Question: 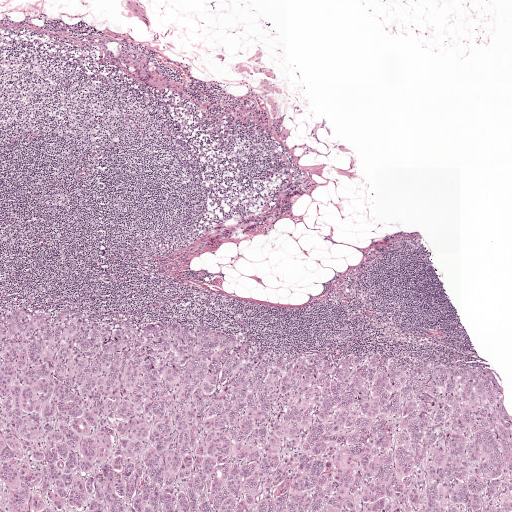
Lymph node section stained with H&E, from a whole-slide image of a breast-cancer sentinel node. Magnification about 2.5×, about 2.0 mm across the frame.
What fraction of the image area is metastatic tumour?

Choices:
 (A) about 50% or more
 (B) none: no tumour is outlined
 (C) about 10% to 20%
 (D) about 5% or less
 (E) about 25% to 45%

Answer: (E) about 25% to 45%
About 35% of the field is tumour.
Tumour region outline (a closed clockwise path, crop pixels): (0, 310), (197, 326), (269, 350), (477, 361), (500, 372), (511, 511), (0, 511).